A 0.12-mm field of an H&E-stained sentinel lymph node from a breast-cancer patient (whole-slide image), shown at about 40×.
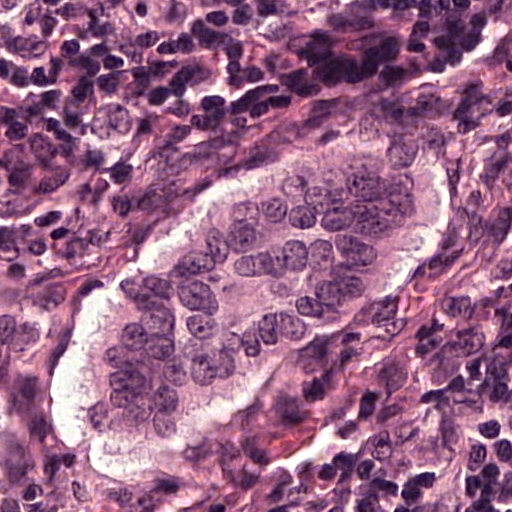
Tumour region outline (a closed clockwise path, crop pixels): (368, 78), (421, 97), (442, 128), (442, 188), (409, 259), (365, 303), (215, 372), (159, 422), (124, 437), (77, 431), (74, 300), (127, 216), (255, 125).
Tumour covers about 30% of the frame.